Question: 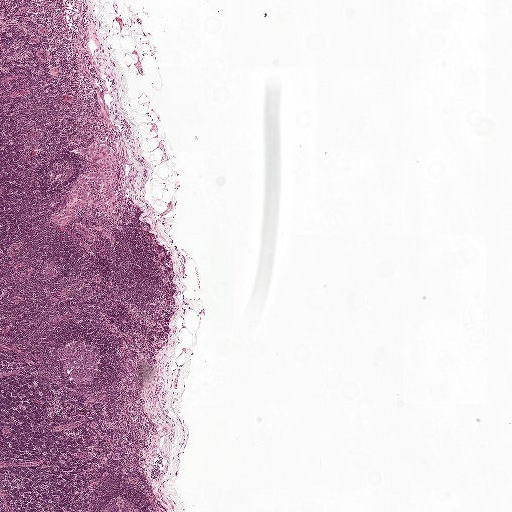
Lymph node section stained with H&E, from a whole-slide image of a breast-cancer sentinel node. Magnification about 2.5×, about 2.0 mm across the frame.
Roughly what share of this field is metastatic tumour?

Choices:
 (A) about 25% to 45%
 (B) none: no tumour is outlined
 (C) about 50% or more
 (D) about 5% or less
 (E) about 10% to 20%

Answer: (D) about 5% or less
Under 5% of the field is tumour.
One metastatic tumour region; its boundary, reduced to 18 corners and listed clockwise: (96, 141), (108, 144), (118, 154), (120, 207), (116, 212), (105, 215), (89, 204), (71, 222), (65, 226), (60, 226), (51, 221), (50, 217), (66, 205), (80, 178), (87, 173), (98, 171), (93, 161), (76, 150).